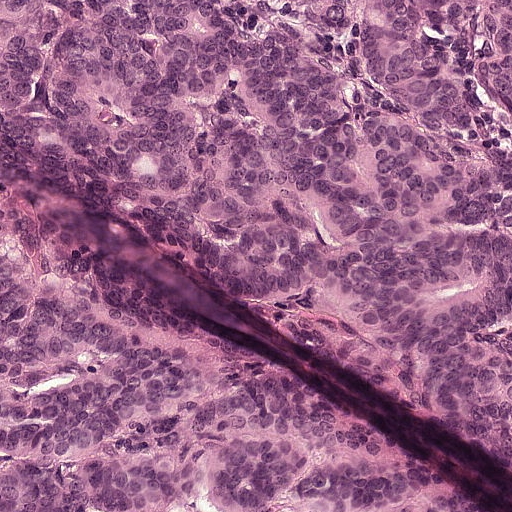
Lymph node section stained with H&E, from a whole-slide image of a breast-cancer sentinel node. Magnification about 20×, about 0.25 mm across the frame.
The outlined metastatic tumour's edge, as a closed clockwise path of 10 points: (0, 0), (511, 0), (511, 473), (232, 325), (112, 242), (70, 179), (30, 181), (127, 281), (494, 510), (0, 511).
The annotated tumour makes up about 95% of the crop.